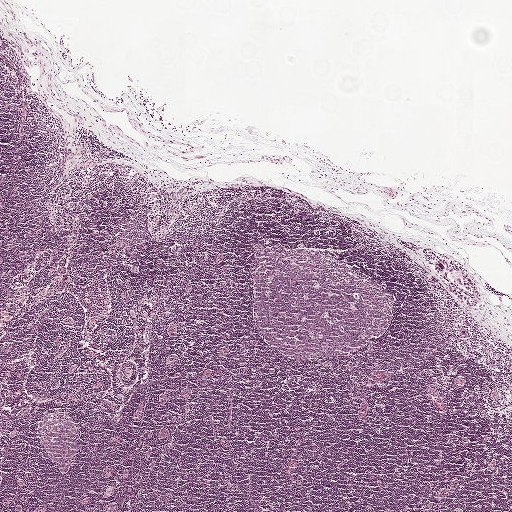
This is a crop of a whole-slide image: an H&E-stained breast-cancer sentinel lymph node section at roughly 2.5× magnification (the crop spans about 2.0 mm).
Metastatic tumour outline, simplified to 12 points and listed clockwise in crop pixels (x, y): (438, 258), (458, 264), (476, 283), (481, 298), (480, 306), (476, 308), (465, 306), (458, 300), (451, 293), (446, 282), (441, 278), (434, 266).
The annotated tumour makes up under 5% of the crop.